Image:
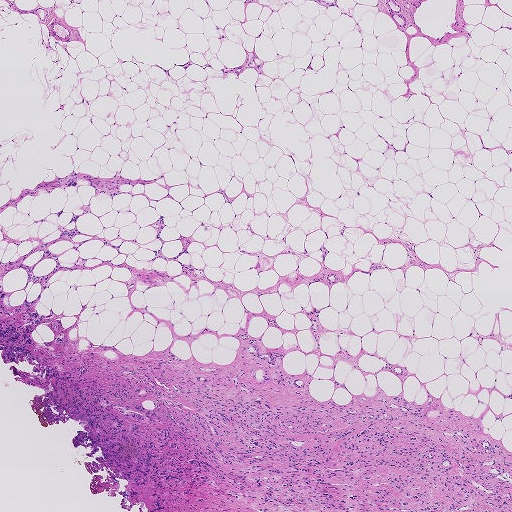
Lymph node section stained with H&E, from a whole-slide image of a breast-cancer sentinel node. Magnification about 2.5×, about 1.9 mm across the frame.
Question:
Is any metastatic breast cancer visible in this crop?
Answer:
Yes.
One metastatic tumour region; its boundary, reduced to 15 corners and listed clockwise: (244, 331), (313, 402), (380, 406), (500, 445), (511, 511), (148, 511), (153, 487), (131, 487), (100, 448), (75, 449), (84, 430), (50, 409), (34, 350), (167, 349), (228, 366).
About 20% of the image area is annotated as tumour.